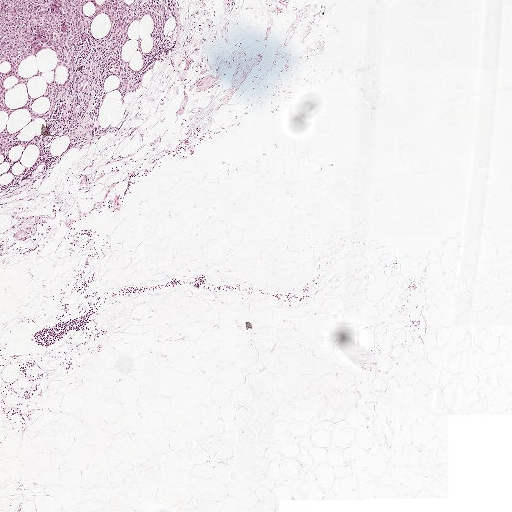
A 2.0-mm field of an H&E-stained sentinel lymph node from a breast-cancer patient (whole-slide image), shown at about 2.5×.
This field holds annotated metastatic tumour.
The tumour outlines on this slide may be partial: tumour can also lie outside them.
Metastatic tumour outline, simplified to 23 points and listed clockwise in crop pixels (x, y): (0, 0), (174, 0), (165, 54), (141, 89), (122, 101), (117, 77), (105, 78), (98, 138), (74, 147), (54, 138), (54, 162), (1, 191), (13, 177), (0, 133), (6, 126), (28, 140), (45, 122), (25, 110), (8, 119), (0, 112), (0, 72), (11, 66), (0, 64).
The outline encloses six non-tumour holes totalling about 20% of the region's area.
The annotated tumour makes up about 5% of the crop.